Question: 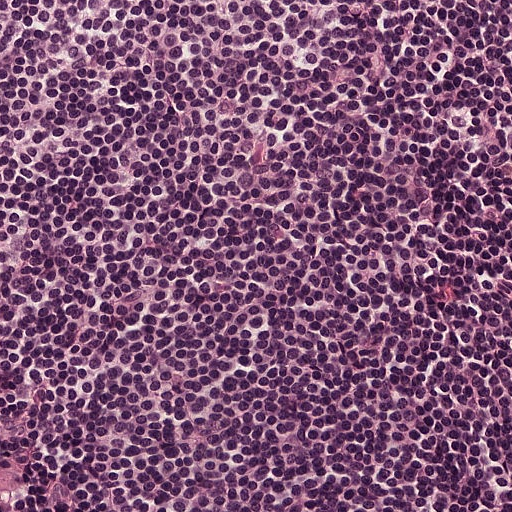
About what magnification does this crop show?

Choices:
 (A) about 5×
 (B) about 2.5×
 (C) about 10×
 (D) about 20×
 (E) about 40×

Answer: (D) about 20×
A 0.25-mm field of an H&E-stained sentinel lymph node from a breast-cancer patient (whole-slide image), shown at about 20×.